This is a crop of a whole-slide image: an H&E-stained breast-cancer sentinel lymph node section at roughly 2.5× magnification (the crop spans about 2.0 mm).
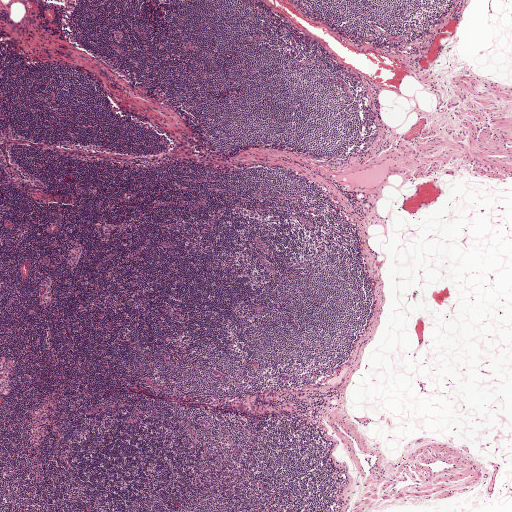
Two metastatic tumour regions, each outlined as a closed clockwise path in crop pixels (x, y), largest first: region 1: (377, 132), (378, 136), (377, 139), (372, 146), (360, 155), (356, 156), (353, 156), (353, 154), (358, 152), (364, 147); region 2: (342, 159), (344, 160), (344, 164), (343, 166), (332, 166), (329, 165), (328, 163), (331, 160).
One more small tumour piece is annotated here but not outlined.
Under 5% of the image area is annotated as tumour.